Question: 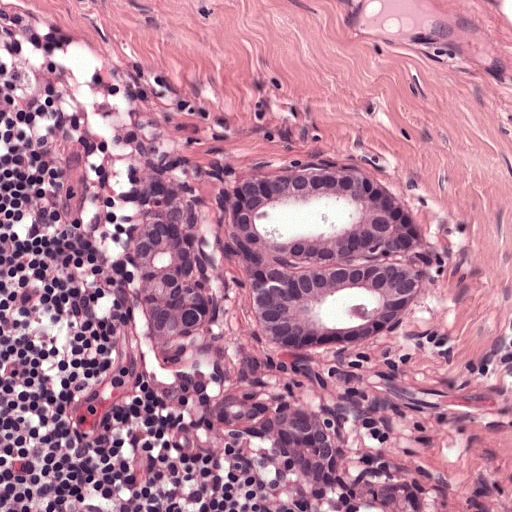
This is a crop of a whole-slide image: an H&E-stained breast-cancer sentinel lymph node section at roughly 20× magnification (the crop spans about 0.25 mm).
Estimate the proportion of this field that is metastatic tumour.

Choices:
 (A) about 25% to 45%
 (B) about 10% to 20%
 (C) about 50% or more
 (D) about 5% or less
 (E) none: no tumour is outlined

Answer: (B) about 10% to 20%
About 20% of the field is tumour.
Four metastatic tumour regions, each outlined as a closed clockwise path in crop pixels (x, y), largest first: region 1: (341, 160), (401, 186), (430, 216), (448, 254), (438, 295), (412, 330), (372, 346), (284, 355), (266, 350), (240, 316), (216, 190), (255, 172); region 2: (155, 172), (191, 190), (220, 278), (218, 308), (168, 343), (146, 323), (134, 264), (135, 232); region 3: (228, 393), (272, 406), (266, 416), (284, 412), (308, 416), (326, 433), (338, 469), (332, 490), (305, 483), (268, 450), (257, 422), (263, 418), (234, 426), (216, 421), (212, 404); region 4: (510, 333), (511, 333), (511, 350), (504, 347).